Lymph node section stained with H&E, from a whole-slide image of a breast-cancer sentinel node. Magnification about 10×, about 0.46 mm across the frame.
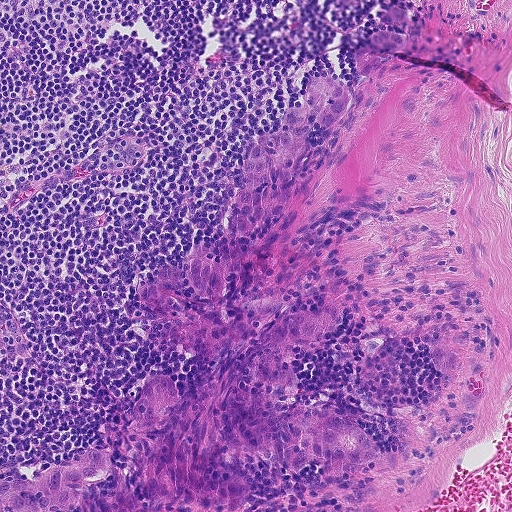
Boundaries of three metastatic tumour regions, simplified and listed clockwise, largest first: region 1: (309, 81), (346, 84), (351, 157), (326, 170), (296, 239), (318, 265), (244, 306), (254, 342), (336, 295), (340, 321), (254, 398), (273, 417), (328, 413), (381, 448), (312, 469), (216, 447), (250, 487), (243, 505), (124, 486), (134, 511), (0, 511), (0, 484), (151, 437), (128, 426), (156, 372), (184, 398), (205, 379), (227, 346), (176, 347), (184, 318), (136, 288), (170, 264), (181, 299), (210, 302), (186, 260), (240, 250), (282, 213), (244, 238), (220, 232), (249, 144); region 2: (383, 30), (407, 36), (407, 44), (403, 50), (380, 55), (383, 63), (378, 69), (364, 75), (357, 72), (353, 65), (353, 57), (356, 50), (372, 45), (369, 37), (374, 32); region 3: (436, 343), (460, 356), (462, 362), (460, 374), (454, 377), (442, 374), (438, 370), (431, 352), (432, 345).
Tumour covers about 20% of the frame.